Question: 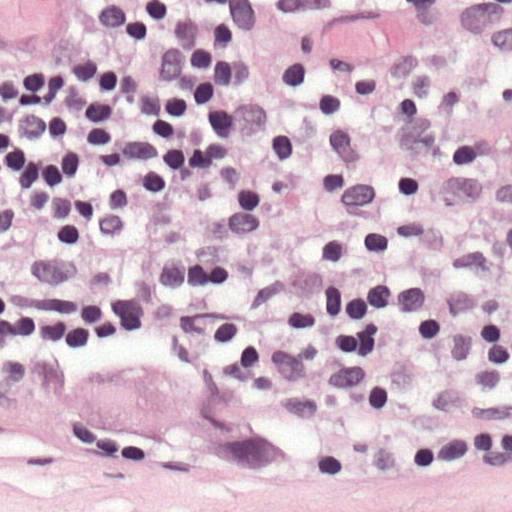
About what magnification does this crop show?

Choices:
 (A) about 2.5×
 (B) about 10×
 (C) about 40×
 (D) about 5×
 (E) about 20×

Answer: (C) about 40×
H&E-stained section of a sentinel lymph node (breast cancer), from a whole-slide image, viewed at about 40×: the field is about 0.12 mm across.
Tumour region outline (a closed clockwise path, crop pixels): (31, 349), (62, 355), (69, 384), (105, 366), (155, 363), (206, 373), (251, 399), (287, 442), (281, 473), (215, 466), (78, 421), (24, 393).
The annotated tumour makes up about 5% of the crop.